H&E-stained section of a sentinel lymph node (breast cancer), from a whole-slide image, viewed at about 2.5×: the field is about 2.0 mm across.
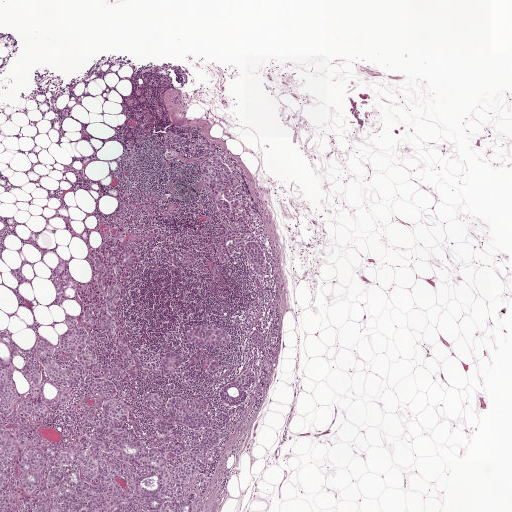
Boundaries of six metastatic tumour regions, simplified and listed clockwise, largest first: region 1: (109, 219), (127, 221), (142, 259), (117, 313), (141, 378), (108, 377), (144, 448), (202, 440), (151, 436), (142, 400), (176, 382), (164, 352), (209, 373), (192, 328), (232, 341), (207, 352), (221, 366), (212, 377), (180, 369), (181, 395), (221, 411), (223, 383), (257, 372), (191, 510), (0, 511), (0, 429), (60, 451), (104, 417), (87, 373), (43, 422), (0, 424), (0, 358), (48, 339), (76, 365), (58, 342), (87, 284), (97, 305), (96, 356), (121, 365), (93, 280); region 2: (214, 155), (218, 156), (227, 166), (235, 179), (231, 186), (223, 192), (222, 197), (229, 204), (230, 211), (220, 210), (215, 204), (221, 196), (214, 193), (209, 187), (201, 171), (204, 161); region 3: (59, 260), (65, 262), (71, 277), (78, 282), (78, 286), (75, 288), (69, 287), (65, 292), (64, 298), (60, 303), (56, 301), (56, 289), (52, 278), (52, 271); region 4: (253, 242), (259, 246), (264, 252), (268, 272), (264, 276), (257, 275), (244, 249), (246, 243); region 5: (244, 222), (246, 225), (245, 235), (243, 240), (228, 249), (227, 252), (229, 259), (228, 261), (223, 261), (220, 255), (223, 248), (223, 241), (224, 239), (232, 237), (240, 231), (239, 224); region 6: (138, 201), (140, 204), (138, 210), (130, 218), (134, 212), (134, 209), (132, 206), (132, 203).
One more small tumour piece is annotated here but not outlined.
Tumour covers about 15% of the frame.